A 2.0-mm field of an H&E-stained sentinel lymph node from a breast-cancer patient (whole-slide image), shown at about 2.5×.
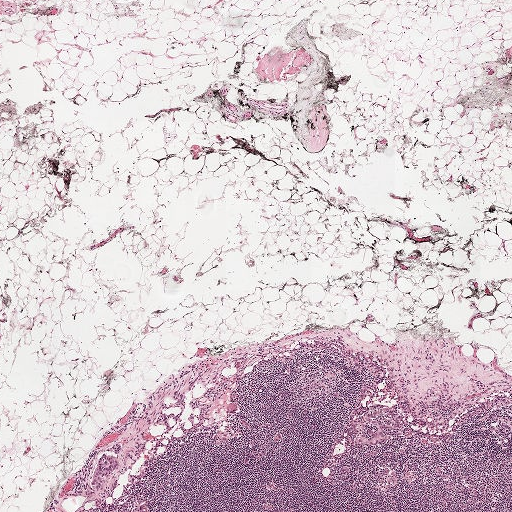
Question: Trace the edge of each tumour region in this crop, as (x, y) pixel points.
Answer: Two metastatic tumour regions, each outlined as a closed clockwise path in crop pixels (x, y), largest first: region 1: (368, 413), (376, 413), (378, 422), (394, 427), (384, 428), (385, 433), (392, 435), (392, 437), (387, 442), (376, 444), (368, 443), (360, 444), (354, 442), (356, 433), (351, 423), (359, 418), (364, 418); region 2: (122, 442), (121, 463), (119, 469), (109, 478), (104, 488), (99, 490), (92, 490), (93, 473), (101, 452), (114, 443).
Under 5% of the image area is annotated as tumour.